H&E-stained section of a sentinel lymph node (breast cancer), from a whole-slide image, viewed at about 10×: the field is about 0.5 mm across.
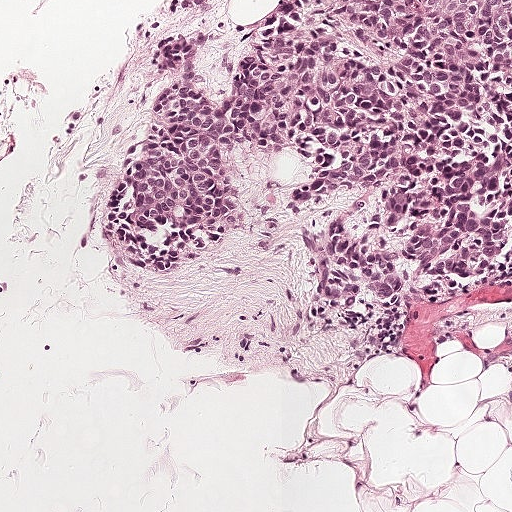
One metastatic tumour region; its boundary, reduced to 21 corners and listed clockwise: (155, 0), (210, 0), (196, 58), (228, 92), (276, 0), (511, 0), (511, 254), (334, 306), (306, 249), (359, 198), (285, 210), (310, 169), (235, 141), (253, 202), (231, 233), (172, 269), (110, 236), (106, 201), (163, 72), (146, 51), (187, 23).
Tumour covers about 35% of the frame.